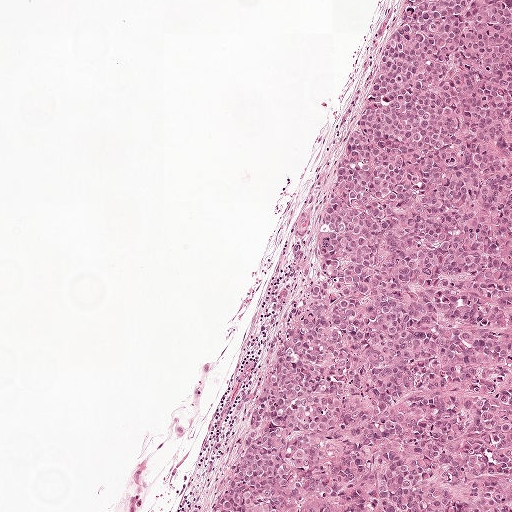
Lymph node section stained with H&E, from a whole-slide image of a breast-cancer sentinel node. Magnification about 5×, about 1 mm across the frame.
The outlined metastatic tumour's edge, as a closed clockwise path of 5 points: (511, 0), (511, 511), (206, 511), (333, 134), (398, 3).
About 40% of this field is tumour.